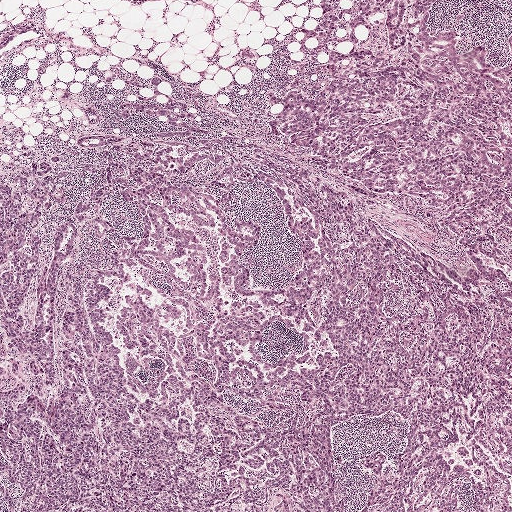
This is a crop of a whole-slide image: an H&E-stained breast-cancer sentinel lymph node section at roughly 2.5× magnification (the crop spans about 2.0 mm).
This field holds annotated metastatic tumour.
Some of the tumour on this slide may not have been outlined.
Boundaries of four metastatic tumour regions, simplified and listed clockwise, largest first: region 1: (363, 0), (441, 0), (428, 29), (456, 29), (460, 52), (485, 45), (495, 67), (511, 32), (502, 222), (494, 214), (445, 230), (408, 199), (317, 168), (268, 132), (284, 104), (265, 104), (266, 91), (321, 96), (330, 46), (385, 51), (379, 13), (346, 27); region 2: (344, 239), (376, 245), (401, 261), (403, 281), (386, 312), (430, 308), (438, 349), (465, 370), (470, 395), (455, 443), (445, 448), (449, 475), (426, 501), (396, 463), (408, 421), (387, 411), (348, 417), (332, 432), (341, 496), (352, 511), (297, 511), (290, 496), (295, 470), (278, 449), (296, 397), (265, 376), (300, 352), (302, 339), (280, 324), (268, 325), (257, 346), (263, 366), (243, 347), (216, 339), (220, 314), (211, 272), (217, 269), (223, 295), (315, 326), (327, 268); region 3: (65, 307), (72, 309), (98, 427), (95, 479), (80, 511), (5, 511), (0, 496), (0, 389), (25, 387), (30, 396), (36, 392), (47, 401), (55, 396), (60, 383), (57, 325); region 4: (376, 449), (385, 453), (385, 467), (407, 483), (407, 490), (403, 498), (405, 511), (354, 511), (366, 504), (372, 489), (373, 473), (361, 462), (360, 456).
About 30% of the image area is annotated as tumour.